Question: 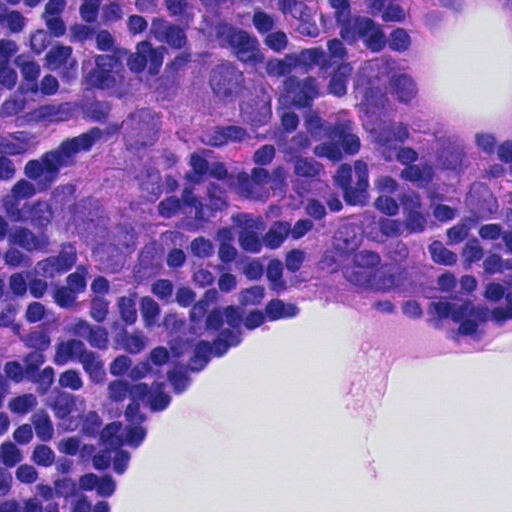
About what magnification does this crop show?

Choices:
 (A) about 5×
 (B) about 2.5×
 (C) about 10×
 (D) about 20×
 (E) about 40×

Answer: (E) about 40×
A 0.12-mm field of an H&E-stained sentinel lymph node from a breast-cancer patient (whole-slide image), shown at about 40×.
The outlined metastatic tumour's edge, as a closed clockwise path of 14 points: (189, 53), (230, 54), (271, 76), (276, 118), (199, 144), (173, 174), (160, 213), (168, 254), (134, 277), (95, 266), (64, 240), (46, 203), (62, 167), (155, 74).
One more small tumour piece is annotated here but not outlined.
The annotated tumour makes up about 10% of the crop.